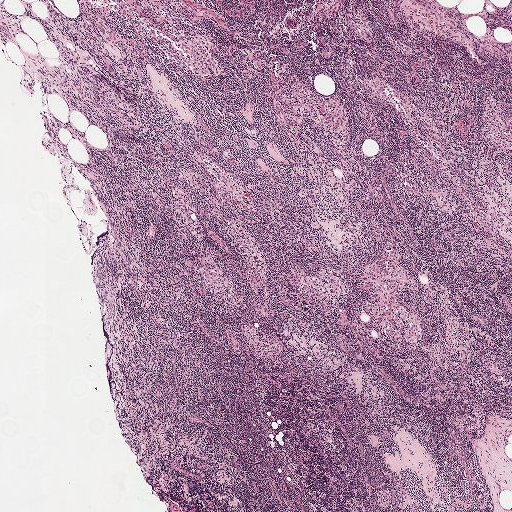
Lymph node section stained with H&E, from a whole-slide image of a breast-cancer sentinel node. Magnification about 2.5×, about 2.0 mm across the frame.